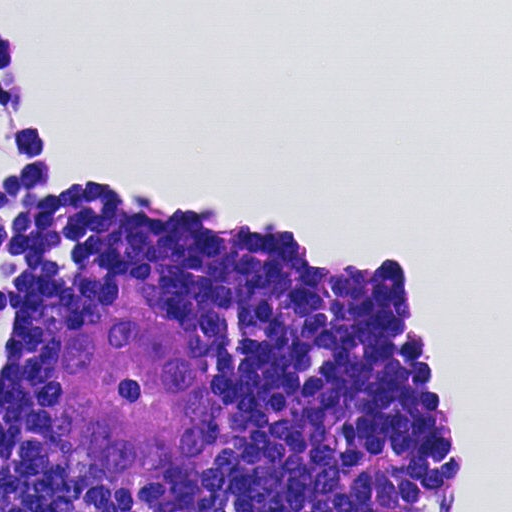
Lymph node section stained with H&E, from a whole-slide image of a breast-cancer sentinel node. Magnification about 40×, about 0.12 mm across the frame.
Question: Which parts of this field are metastatic tumour?
Answer: One metastatic tumour region; its boundary, reduced to 9 corners and listed clockwise: (120, 310), (173, 329), (209, 376), (226, 426), (203, 473), (148, 480), (96, 470), (57, 435), (67, 330).
About 10% of this field is tumour.